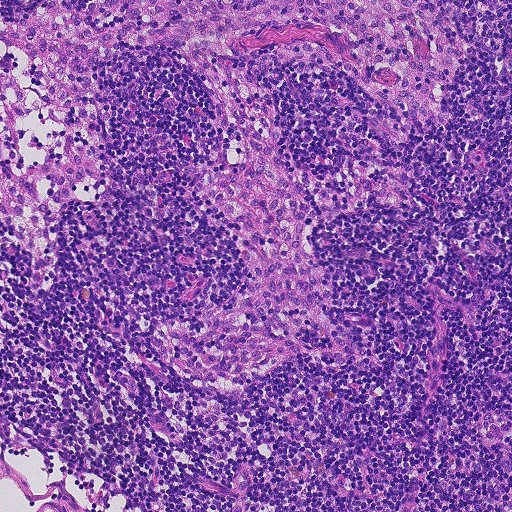
H&E-stained section of a sentinel lymph node (breast cancer), from a whole-slide image, viewed at about 10×: the field is about 0.46 mm across.